This is a crop of a whole-slide image: an H&E-stained breast-cancer sentinel lymph node section at roughly 20× magnification (the crop spans about 0.23 mm).
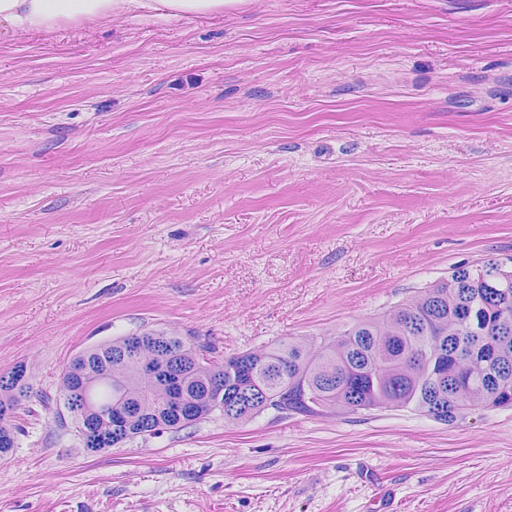
Tumour region outline (a closed clockwise path, crop pixels): (511, 236), (511, 511), (0, 511), (0, 354), (39, 356), (52, 378), (89, 320), (153, 300), (251, 340).
The annotated tumour makes up about 40% of the crop.